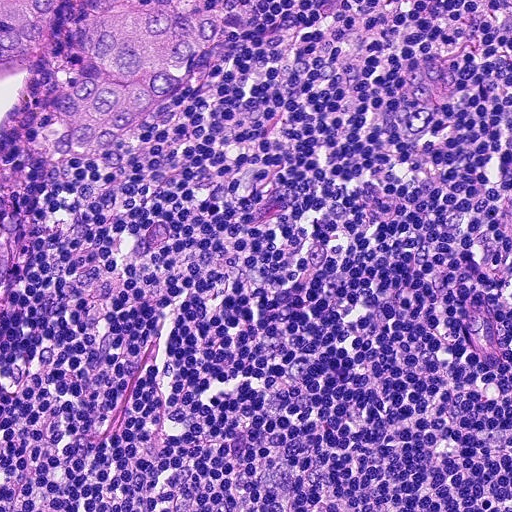
H&E-stained section of a sentinel lymph node (breast cancer), from a whole-slide image, viewed at about 20×: the field is about 0.23 mm across.
This field holds annotated metastatic tumour.
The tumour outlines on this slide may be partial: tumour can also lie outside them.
Boundaries of two metastatic tumour regions, simplified and listed clockwise, largest first: region 1: (93, 0), (150, 0), (176, 12), (225, 9), (225, 35), (153, 116), (88, 161), (62, 160), (48, 137), (83, 66); region 2: (0, 0), (57, 0), (50, 25), (36, 48), (14, 63), (0, 67).
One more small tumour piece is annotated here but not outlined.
The annotated tumour makes up about 5% of the crop.